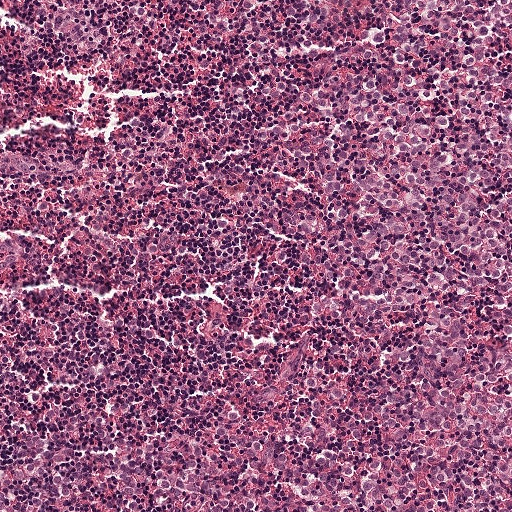
Lymph node section stained with H&E, from a whole-slide image of a breast-cancer sentinel node. Magnification about 10×, about 0.5 mm across the frame.
Metastatic tumour is annotated in this field.
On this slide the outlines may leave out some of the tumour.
Tumour region outline (a closed clockwise path, crop pixels): (272, 0), (511, 0), (511, 511), (0, 511), (0, 412), (37, 384), (103, 373), (197, 390), (237, 364), (267, 322), (273, 254), (245, 154), (245, 53).
The annotated tumour makes up about 65% of the crop.